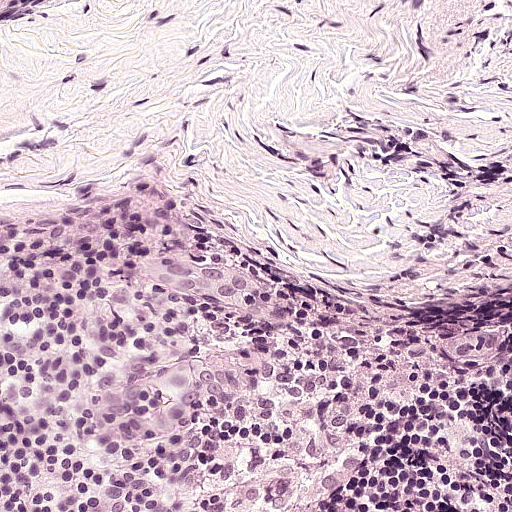
H&E-stained section of a sentinel lymph node (breast cancer), from a whole-slide image, viewed at about 20×: the field is about 0.25 mm across.
Two metastatic tumour regions, each outlined as a closed clockwise path in crop pixels (x, y), largest first: region 1: (176, 354), (224, 358), (236, 367), (237, 388), (212, 412), (168, 440), (131, 443), (94, 436), (82, 416), (94, 394); region 2: (142, 250), (190, 250), (256, 273), (276, 302), (276, 314), (268, 321), (258, 321), (245, 315), (229, 313), (202, 297), (177, 291), (166, 280), (145, 270), (140, 263).
Tumour covers about 5% of the frame.